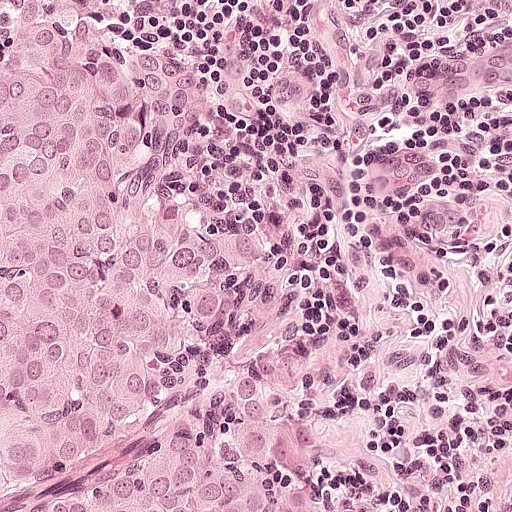
Lymph node section stained with H&E, from a whole-slide image of a breast-cancer sentinel node. Magnification about 20×, about 0.25 mm across the frame.
Question: Which parts of this field are metastatic tumour? Answer with the outline of each region, in pixels.
Answer: One metastatic tumour region; its boundary, reduced to 11 corners and listed clockwise: (0, 0), (138, 0), (153, 30), (187, 47), (210, 81), (192, 192), (250, 220), (286, 280), (312, 300), (286, 508), (0, 511).
About 50% of this field is tumour.